Image:
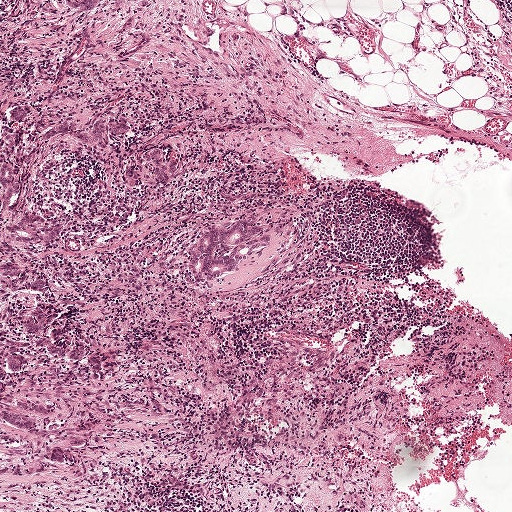
This is a crop of a whole-slide image: an H&E-stained breast-cancer sentinel lymph node section at roughly 5× magnification (the crop spans about 1 mm).
Question:
Which parts of this field are metastatic tumour? Answer with the outline of each region, in pixels.
Answer:
The eight largest tumour regions' boundaries, simplified and listed clockwise, largest first: region 1: (250, 223), (264, 227), (272, 237), (272, 248), (220, 288), (209, 291), (199, 291), (190, 265), (196, 249), (214, 234); region 2: (10, 344), (20, 344), (30, 350), (32, 354), (28, 361), (27, 372), (23, 379), (7, 396), (2, 414), (7, 417), (15, 416), (23, 404), (34, 402), (46, 408), (56, 420), (55, 422), (38, 423), (42, 426), (45, 435), (45, 439), (41, 442), (22, 436), (0, 424), (0, 348); region 3: (32, 107), (34, 118), (28, 141), (20, 154), (18, 165), (22, 174), (20, 182), (24, 185), (22, 194), (12, 214), (0, 215), (0, 116), (13, 118), (21, 109); region 4: (126, 122), (131, 123), (136, 136), (130, 140), (114, 143), (106, 150), (92, 152), (86, 151), (76, 143), (57, 147), (47, 144), (47, 137), (73, 125), (88, 133), (103, 124), (117, 125); region 5: (31, 218), (40, 219), (66, 230), (66, 240), (64, 250), (50, 251), (22, 247), (9, 242), (7, 240), (8, 229); region 6: (158, 154), (165, 154), (171, 161), (184, 168), (184, 178), (178, 187), (168, 191), (154, 191), (131, 180), (131, 174), (149, 166), (152, 157); region 7: (44, 310), (49, 316), (51, 332), (55, 343), (60, 350), (72, 352), (75, 359), (75, 364), (62, 369), (57, 368), (39, 343), (28, 332), (25, 324); region 8: (10, 262), (24, 272), (24, 274), (19, 279), (6, 279), (0, 272), (0, 265).
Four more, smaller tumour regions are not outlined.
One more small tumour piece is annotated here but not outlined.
About 5% of this field is tumour.